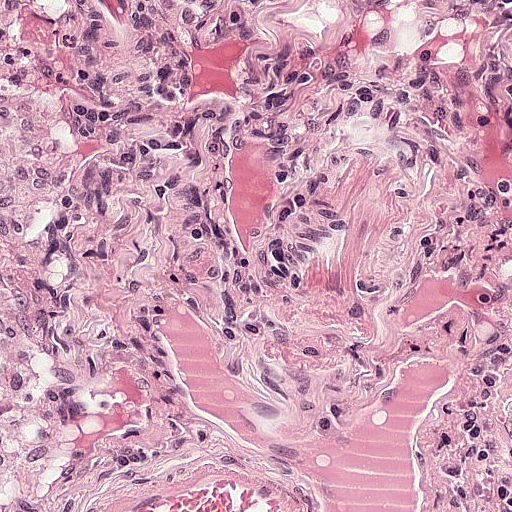
This is a crop of a whole-slide image: an H&E-stained breast-cancer sentinel lymph node section at roughly 20× magnification (the crop spans about 0.25 mm).
Question: Is any metastatic breast cancer visible in this crop?
Answer: No: no metastatic tumour is outlined anywhere in this field.